This is a crop of a whole-slide image: an H&E-stained breast-cancer sentinel lymph node section at roughly 10× magnification (the crop spans about 0.46 mm).
Image:
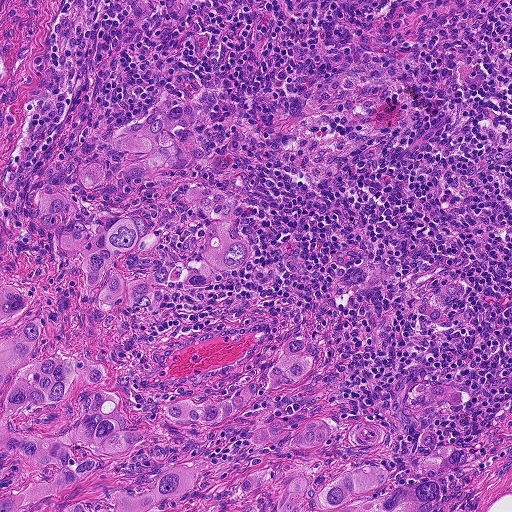
Question:
Where is the metastatic tumour in this field?
Answer:
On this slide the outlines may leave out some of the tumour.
Boundaries of three metastatic tumour regions, simplified and listed clockwise, largest first: region 1: (0, 268), (35, 292), (34, 306), (52, 324), (48, 349), (76, 348), (100, 362), (134, 398), (134, 418), (156, 432), (53, 500), (50, 509), (105, 498), (171, 464), (212, 454), (222, 458), (224, 471), (171, 511), (0, 511); region 2: (301, 334), (320, 354), (318, 367), (286, 410), (298, 417), (326, 418), (336, 430), (360, 416), (374, 420), (385, 444), (391, 488), (417, 476), (412, 468), (420, 457), (458, 441), (466, 459), (462, 472), (444, 479), (444, 505), (435, 511), (209, 511), (241, 474), (296, 450), (270, 451), (245, 438), (277, 416), (279, 402), (269, 394), (210, 429), (156, 416), (157, 402), (224, 392), (251, 378), (288, 338); region 3: (164, 94), (177, 98), (197, 151), (178, 171), (184, 185), (239, 198), (252, 257), (200, 287), (168, 287), (137, 312), (105, 313), (81, 258), (60, 254), (36, 213), (34, 194), (54, 170), (67, 178), (64, 189), (77, 187), (92, 160), (100, 184), (70, 195), (84, 218), (95, 228), (136, 213), (160, 231), (162, 246), (118, 255), (115, 270), (144, 275), (200, 255), (211, 222), (171, 170), (146, 169), (145, 154), (115, 152), (107, 140).
The annotated tumour makes up about 25% of the crop.